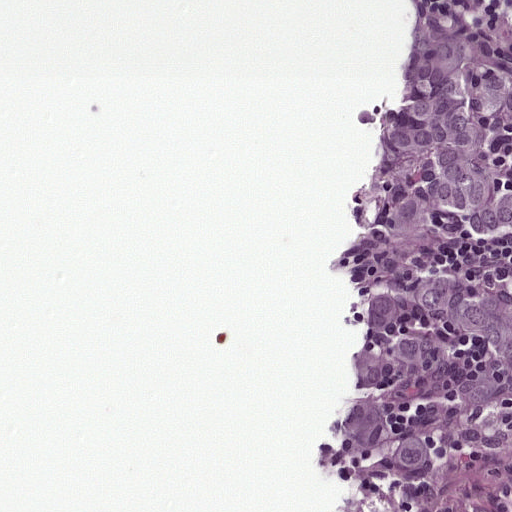
Lymph node section stained with H&E, from a whole-slide image of a breast-cancer sentinel node. Magnification about 20×, about 0.25 mm across the frame.
Outlines of three tumour regions, largest first (closed clockwise paths, crop pixels): region 1: (444, 30), (485, 64), (511, 78), (511, 231), (480, 230), (461, 212), (440, 206), (434, 214), (410, 226), (384, 228), (370, 214), (407, 201), (417, 187), (438, 183), (435, 160), (424, 150), (398, 152), (372, 144), (353, 126), (371, 101), (404, 99), (418, 32); region 2: (419, 272), (446, 272), (470, 286), (489, 302), (511, 326), (511, 353), (478, 334), (452, 331), (428, 320), (418, 296); region 3: (376, 292), (390, 294), (398, 309), (392, 324), (369, 332), (366, 350), (418, 328), (437, 358), (416, 370), (376, 384), (352, 385), (350, 356), (360, 338), (368, 309).
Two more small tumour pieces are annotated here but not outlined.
About 10% of this field is tumour.